Question: 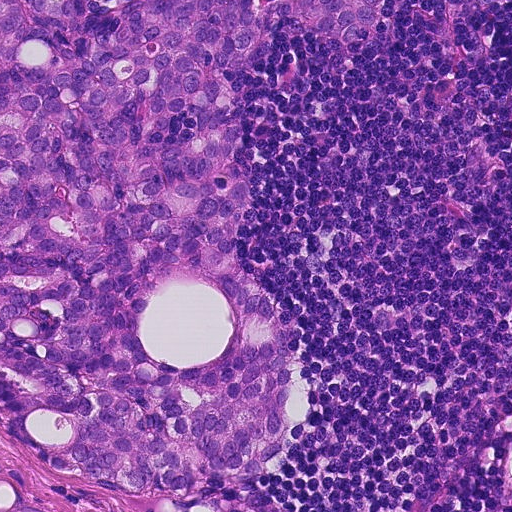
A 0.23-mm field of an H&E-stained sentinel lymph node from a breast-cancer patient (whole-slide image), shown at about 20×.
Roughly what share of this field is metastatic tumour?

Choices:
 (A) none: no tumour is outlined
 (B) about 25% to 45%
 (C) about 5% or less
 (D) about 50% or more
 (E) about 10% to 20%

Answer: (D) about 50% or more
About 50% of the field is tumour.
One metastatic tumour region; its boundary, reduced to 17 corners and listed clockwise: (0, 0), (389, 0), (364, 47), (328, 46), (298, 22), (262, 38), (236, 107), (257, 182), (236, 260), (257, 292), (290, 312), (308, 385), (285, 456), (256, 480), (144, 496), (63, 486), (4, 437).